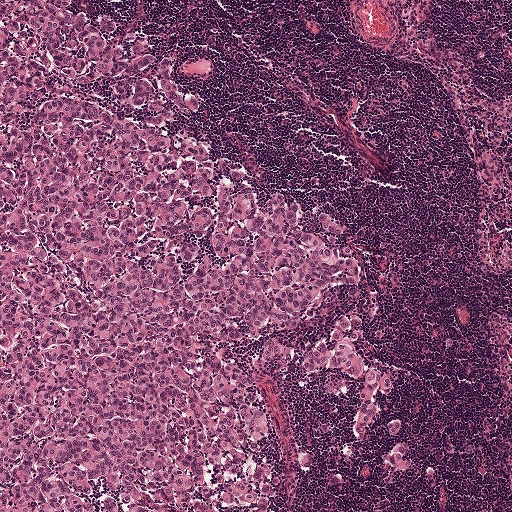
This is a crop of a whole-slide image: an H&E-stained breast-cancer sentinel lymph node section at roughly 5× magnification (the crop spans about 1 mm).
Metastatic tumour outline, simplified to 23 points and listed clockwise in crop pixels (x, y): (0, 0), (82, 0), (126, 38), (150, 34), (200, 101), (177, 125), (260, 190), (342, 223), (372, 290), (361, 353), (392, 374), (376, 422), (400, 419), (413, 462), (386, 469), (379, 429), (352, 437), (351, 382), (270, 364), (258, 384), (280, 473), (266, 511), (0, 511).
About 55% of the image area is annotated as tumour.